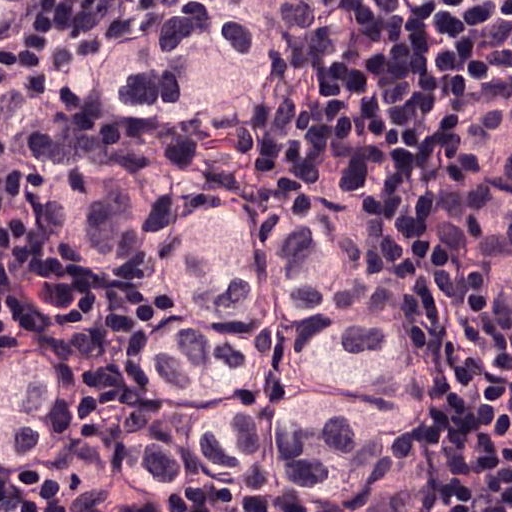
H&E-stained section of a sentinel lymph node (breast cancer), from a whole-slide image, viewed at about 40×: the field is about 0.12 mm across.
The outlined metastatic tumour's edge, as a closed clockwise path of 21 points: (271, 0), (297, 50), (300, 108), (326, 134), (389, 132), (484, 76), (511, 73), (511, 429), (403, 426), (345, 482), (292, 507), (174, 479), (155, 405), (129, 384), (132, 297), (87, 245), (47, 232), (61, 155), (84, 121), (79, 47), (119, 3).
About 65% of the image area is annotated as tumour.